Image:
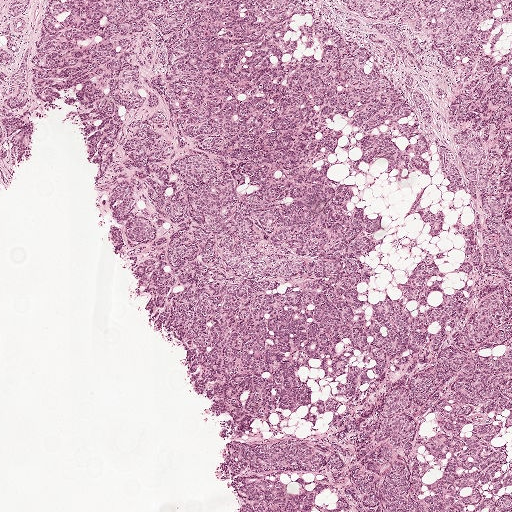
A 2.0-mm field of an H&E-stained sentinel lymph node from a breast-cancer patient (whole-slide image), shown at about 2.5×.
Question:
Which parts of this field are metastatic tumour? Answer with the outline of each region, in pixels.
Answer:
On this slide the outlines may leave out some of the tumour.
The outlined metastatic tumour's edge, as a closed clockwise path of 11 points: (0, 0), (511, 0), (511, 511), (227, 511), (209, 417), (169, 325), (113, 250), (66, 101), (37, 130), (21, 183), (1, 193).
The annotated tumour makes up about 80% of the crop.